This is a crop of a whole-slide image: an H&E-stained breast-cancer sentinel lymph node section at roughly 2.5× magnification (the crop spans about 2.0 mm).
Question: 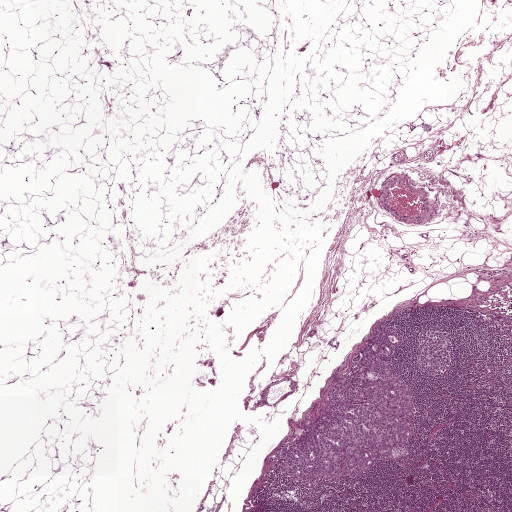
Estimate the proportion of this field that is metastatic tumour.

Choices:
 (A) about 50% or more
 (B) about 10% to 20%
 (C) about 5% or less
 (D) about 25% to 45%
 (E) none: no tumour is outlined

Answer: (C) about 5% or less
About 5% of the field is tumour.
Two metastatic tumour regions, each outlined as a closed clockwise path in crop pixels (x, y), largest first: region 1: (374, 326), (401, 327), (406, 336), (392, 354), (398, 374), (412, 392), (416, 416), (412, 438), (401, 460), (378, 464), (356, 480), (329, 483), (317, 490), (303, 490), (281, 475), (270, 475), (269, 457), (303, 435), (322, 414), (327, 392), (345, 380), (352, 355); region 2: (488, 312), (511, 319), (511, 340), (508, 338), (502, 331), (494, 329), (488, 326), (485, 316).